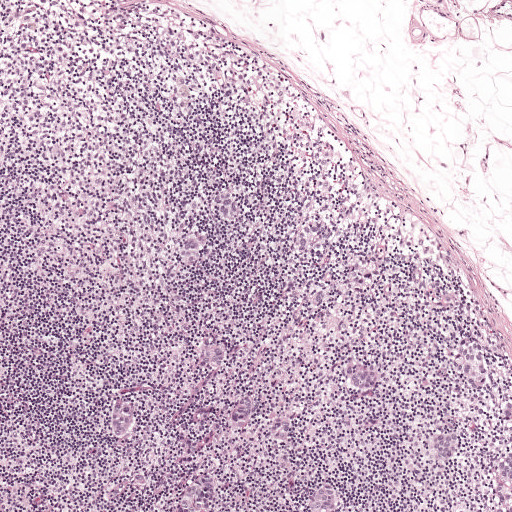
Lymph node section stained with H&E, from a whole-slide image of a breast-cancer sentinel node. Magnification about 5×, about 1 mm across the frame.
The eight largest tumour regions' boundaries, simplified and listed clockwise, largest first: region 1: (511, 429), (511, 511), (473, 511), (474, 508), (483, 500), (487, 488), (480, 465), (479, 453), (482, 440), (493, 434); region 2: (327, 218), (338, 227), (337, 240), (330, 250), (307, 262), (295, 261), (288, 250), (287, 238), (294, 225), (307, 220); region 3: (234, 184), (248, 198), (250, 211), (248, 223), (234, 233), (222, 231), (214, 223), (209, 211), (211, 196), (220, 187); region 4: (469, 340), (487, 345), (492, 358), (493, 372), (490, 385), (480, 390), (468, 388), (460, 380), (456, 369), (457, 358), (461, 346); region 5: (208, 227), (216, 247), (211, 258), (203, 268), (190, 272), (179, 268), (174, 257), (174, 246), (180, 235), (191, 229); region 6: (210, 473), (215, 483), (215, 496), (212, 509), (206, 511), (167, 511), (178, 489), (187, 481), (197, 475); region 7: (359, 261), (375, 264), (382, 276), (368, 295), (356, 297), (345, 294), (336, 285), (336, 271), (344, 263); region 8: (458, 424), (466, 432), (463, 443), (453, 453), (443, 458), (430, 460), (419, 454), (422, 442), (430, 433).
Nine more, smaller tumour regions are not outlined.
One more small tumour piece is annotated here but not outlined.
About 5% of this field is tumour.